This is a crop of a whole-slide image: an H&E-stained breast-cancer sentinel lymph node section at roughly 10× magnification (the crop spans about 0.5 mm).
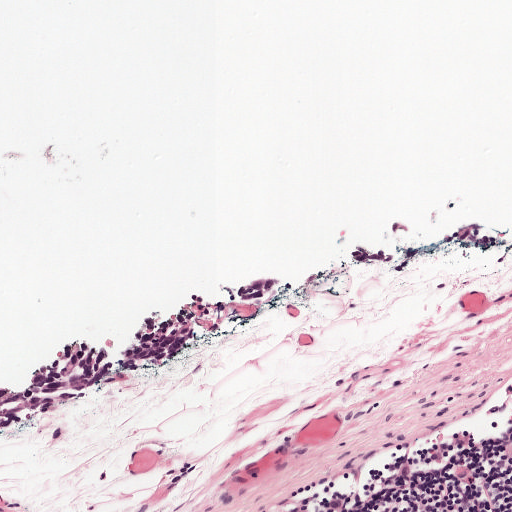
Boundaries of four metastatic tumour regions, simplified and listed clockwise, largest first: region 1: (166, 308), (199, 313), (186, 352), (0, 439), (0, 372), (66, 340); region 2: (473, 220), (494, 229), (501, 242), (484, 246), (467, 246), (440, 242), (442, 234), (465, 222); region 3: (249, 279), (286, 281), (269, 296), (246, 301), (230, 290); region 4: (354, 244), (374, 246), (398, 258), (386, 264), (372, 264), (348, 258).
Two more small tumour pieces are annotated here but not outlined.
Tumour covers about 5% of the frame.